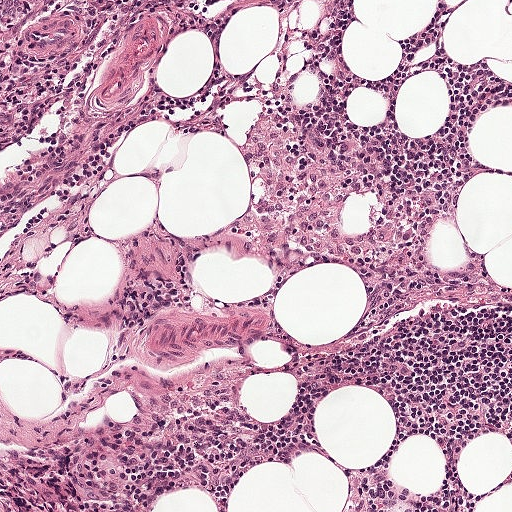
Lymph node section stained with H&E, from a whole-slide image of a breast-cancer sentinel node. Magnification about 10×, about 0.5 mm across the frame.
Tumour region outline (a closed clockwise path, crop pixels): (0, 0), (219, 0), (203, 20), (193, 67), (126, 156), (75, 197), (0, 224).
About 15% of the image area is annotated as tumour.